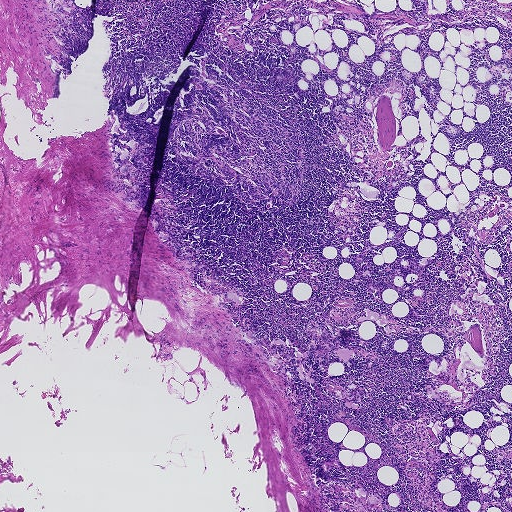
H&E-stained section of a sentinel lymph node (breast cancer), from a whole-slide image, viewed at about 2.5×: the field is about 1.9 mm across.
Question: Does this lymph node field contain metastatic tumour?
Answer: No: no metastatic tumour is outlined anywhere in this field.